H&E-stained section of a sentinel lymph node (breast cancer), from a whole-slide image, viewed at about 5×: the field is about 1 mm across.
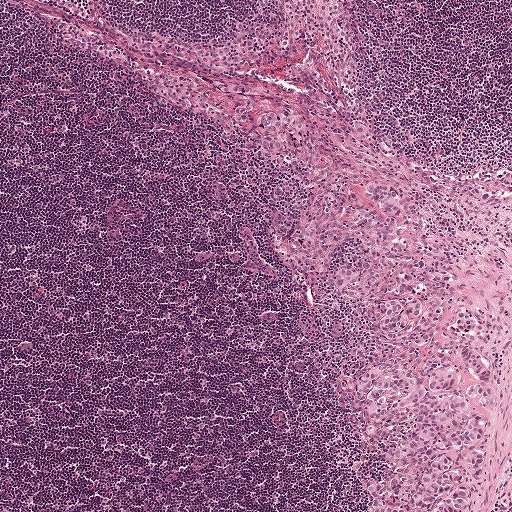
Three metastatic tumour regions, each outlined as a closed clockwise path in crop pixels (x, y), largest first: region 1: (384, 238), (451, 267), (459, 290), (446, 310), (476, 311), (488, 329), (480, 342), (494, 348), (500, 388), (470, 511), (371, 511), (367, 488), (386, 452), (418, 422), (411, 412), (369, 435), (342, 395), (336, 380), (390, 344), (373, 309), (326, 280), (337, 261); region 2: (293, 107), (300, 110), (306, 117), (307, 122), (301, 138), (288, 155), (267, 158), (260, 156), (254, 149), (254, 139), (259, 128), (259, 123), (255, 117), (268, 110); region 3: (381, 176), (401, 190), (405, 198), (404, 218), (397, 220), (383, 213), (370, 199), (365, 196), (362, 186), (364, 182).
About 15% of this field is tumour.